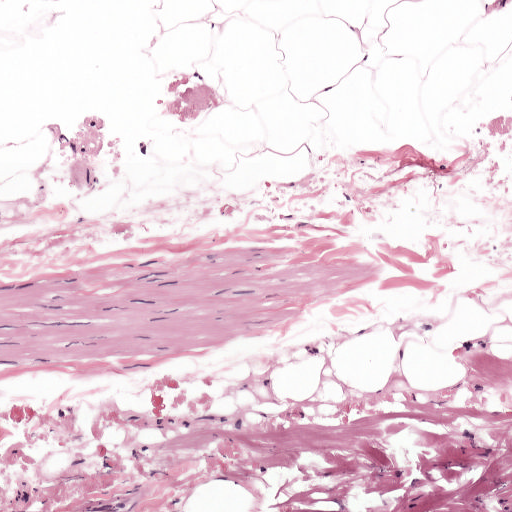
H&E-stained section of a sentinel lymph node (breast cancer), from a whole-slide image, viewed at about 10×: the field is about 0.5 mm across.